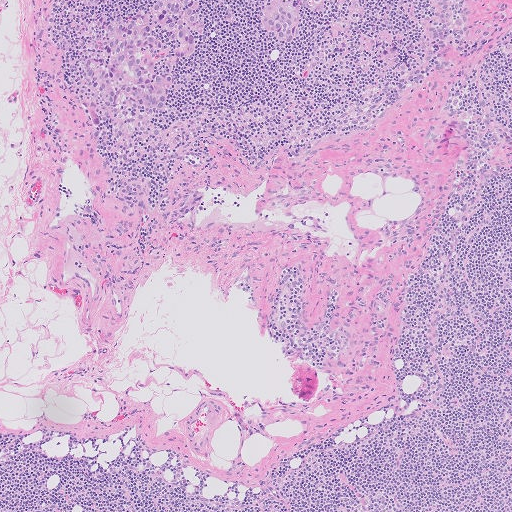
A 1.0-mm field of an H&E-stained sentinel lymph node from a breast-cancer patient (whole-slide image), shown at about 5×.
Question: Outline the metastatic carcinoma in this image, as closed paths of (x, y) pixel coordinates.
Answer: Five metastatic tumour regions, each outlined as a closed clockwise path in crop pixels (x, y), largest first: region 1: (153, 0), (197, 0), (203, 22), (190, 56), (172, 68), (159, 64), (158, 71), (171, 76), (166, 111), (154, 113), (126, 104), (110, 114), (104, 111), (98, 129), (91, 127), (84, 114), (87, 108), (100, 104), (83, 74), (83, 60), (103, 55), (104, 28), (112, 18), (141, 11); region 2: (272, 0), (293, 0), (298, 16), (294, 42), (288, 44), (281, 43), (272, 33), (260, 27), (258, 20), (264, 7); region 3: (301, 0), (327, 0), (323, 14), (317, 15), (304, 10), (300, 4); region 4: (388, 45), (396, 45), (398, 56), (380, 64), (374, 60), (377, 54), (382, 49); region 5: (73, 0), (98, 0), (97, 3), (91, 7), (84, 7).
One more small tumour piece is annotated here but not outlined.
About 5% of this field is tumour.